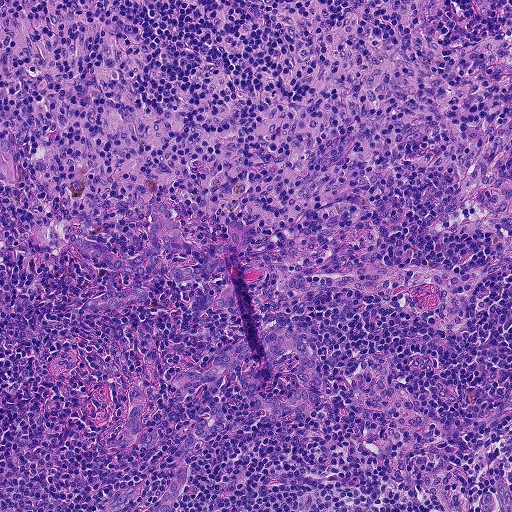
This is a crop of a whole-slide image: an H&E-stained breast-cancer sentinel lymph node section at roughly 10× magnification (the crop spans about 0.46 mm).
Outlines of eight tumour regions, largest first (closed clockwise paths, crop pixels): region 1: (163, 203), (192, 246), (185, 252), (161, 249), (160, 264), (196, 266), (199, 264), (194, 251), (212, 257), (228, 240), (228, 225), (241, 222), (248, 240), (226, 253), (241, 298), (248, 305), (271, 300), (283, 306), (271, 315), (259, 308), (238, 315), (205, 304), (208, 297), (217, 299), (233, 284), (221, 271), (178, 280), (164, 277), (158, 284), (152, 275), (134, 278), (89, 264), (75, 236), (99, 243), (119, 257), (138, 256), (146, 244), (150, 205); region 2: (264, 328), (288, 328), (300, 334), (322, 380), (322, 400), (318, 405), (306, 404), (273, 424), (268, 420), (271, 408), (257, 408), (230, 382), (201, 386), (192, 394), (174, 388), (170, 377), (175, 372), (206, 370), (218, 356), (229, 354), (234, 359), (241, 347); region 3: (138, 385), (144, 390), (145, 408), (140, 420), (145, 427), (138, 433), (135, 445), (130, 447), (105, 446), (104, 441), (121, 433), (127, 422), (130, 404), (126, 397), (128, 391); region 4: (212, 406), (218, 407), (222, 411), (224, 416), (224, 428), (220, 432), (207, 435), (205, 447), (202, 453), (191, 458), (185, 458), (180, 454), (180, 447), (188, 437), (192, 435), (194, 428), (200, 418), (206, 416); region 5: (143, 287), (147, 289), (148, 298), (145, 302), (122, 308), (101, 309), (82, 308), (82, 304), (86, 301), (107, 292), (126, 291); region 6: (176, 466), (189, 466), (189, 478), (176, 502), (173, 511), (146, 511), (165, 490); region 7: (0, 138), (12, 142), (15, 149), (11, 162), (12, 177), (8, 183), (0, 178); region 8: (138, 328), (147, 332), (151, 336), (156, 353), (156, 359), (154, 363), (147, 363), (142, 361), (141, 356), (136, 352).
Region 2 encloses a non-tumour hole of about 25% of its area.
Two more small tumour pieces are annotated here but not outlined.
Tumour covers about 5% of the frame.